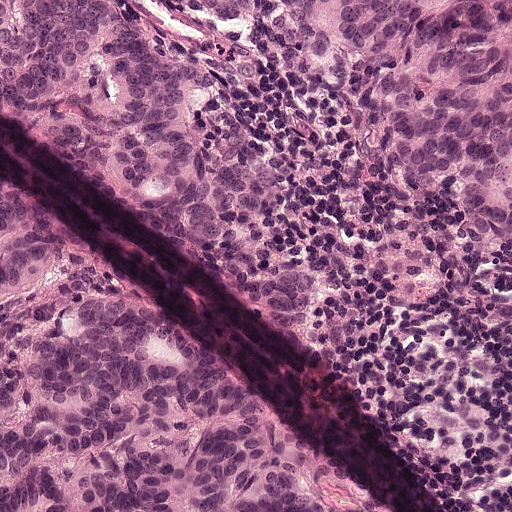
A 0.25-mm field of an H&E-stained sentinel lymph node from a breast-cancer patient (whole-slide image), shown at about 20×.
Outlines of two tumour regions, largest first (closed clockwise paths, crop pixels): region 1: (0, 0), (511, 0), (511, 511), (477, 511), (432, 478), (169, 218), (0, 114); region 2: (0, 166), (69, 224), (128, 300), (213, 357), (352, 509), (0, 511).
About 85% of this field is tumour.